A 1-mm field of an H&E-stained sentinel lymph node from a breast-cancer patient (whole-slide image), shown at about 5×.
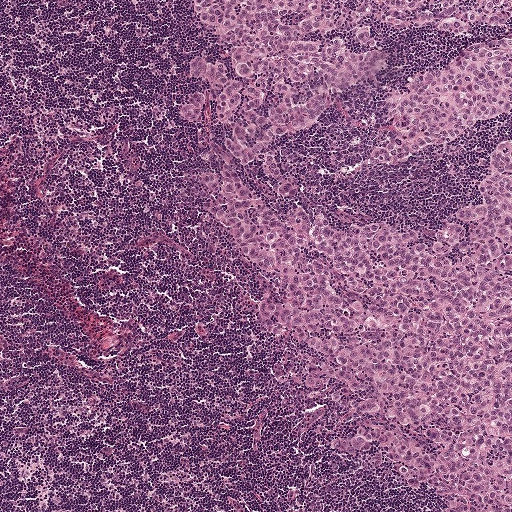
One metastatic tumour region; its boundary, reduced to 14 corners and listed clockwise: (188, 0), (511, 0), (511, 511), (436, 511), (330, 434), (285, 356), (251, 322), (252, 271), (207, 223), (198, 157), (175, 110), (190, 82), (188, 60), (207, 41).
Tumour covers about 50% of the frame.